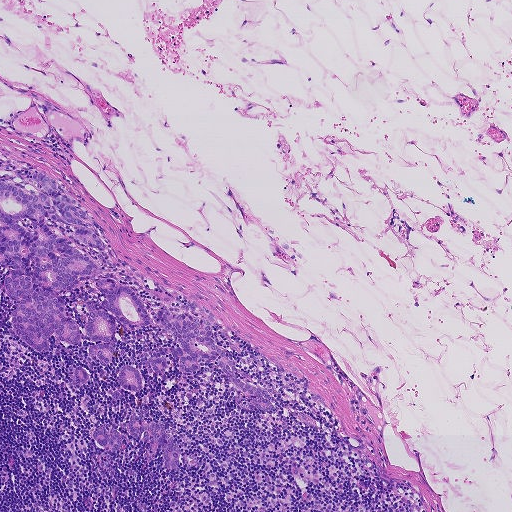
This is a crop of a whole-slide image: an H&E-stained breast-cancer sentinel lymph node section at roughly 5× magnification (the crop spans about 0.93 mm).
Question: Show where the tumour is in this image.
Answer: Outlines of seven tumour regions, largest first (closed clockwise paths, crop pixels): region 1: (0, 164), (22, 178), (37, 171), (57, 183), (99, 225), (102, 247), (88, 247), (71, 225), (43, 216), (55, 235), (98, 264), (94, 278), (59, 294), (78, 324), (76, 346), (53, 334), (39, 353), (16, 337), (10, 324), (16, 306), (0, 295); region 2: (98, 278), (113, 279), (130, 287), (150, 319), (148, 326), (134, 328), (113, 319), (116, 341), (113, 363), (106, 366), (89, 355), (86, 348), (92, 344), (100, 343), (90, 340), (84, 326), (88, 312), (85, 300), (102, 307), (101, 302), (106, 296), (97, 290), (94, 283); region 3: (166, 306), (181, 307), (193, 317), (208, 318), (211, 325), (210, 333), (219, 346), (220, 353), (217, 360), (196, 358), (199, 365), (198, 373), (192, 376), (184, 375), (178, 361), (174, 361), (171, 354), (172, 347), (180, 347), (170, 333), (163, 331), (157, 326), (154, 319), (159, 309); region 4: (135, 414), (146, 424), (153, 421), (160, 426), (179, 450), (178, 465), (172, 470), (164, 470), (157, 441), (151, 436), (148, 441), (138, 439), (126, 430), (120, 431), (125, 443), (122, 450), (116, 454), (108, 453), (96, 443), (92, 436), (93, 429), (105, 424), (117, 427), (124, 426); region 5: (126, 364), (133, 366), (139, 371), (143, 385), (139, 391), (132, 392), (125, 390), (116, 378), (118, 370); region 6: (158, 356), (166, 357), (169, 364), (168, 371), (161, 374), (154, 372), (148, 366), (151, 359); region 7: (75, 367), (83, 367), (88, 371), (90, 378), (88, 384), (80, 383), (74, 379), (70, 372).
Tumour covers about 10% of the frame.